Image:
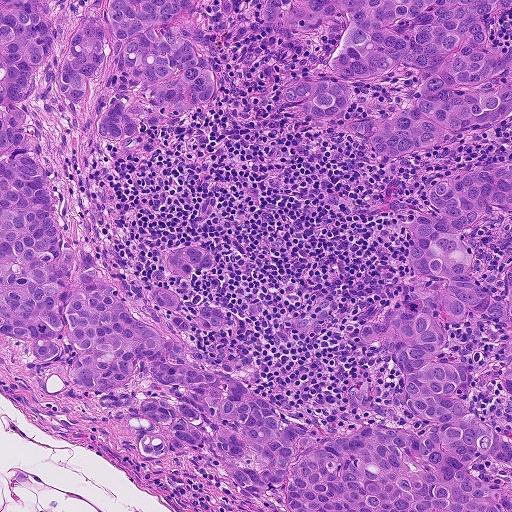
This is a crop of a whole-slide image: an H&E-stained breast-cancer sentinel lymph node section at roughly 10× magnification (the crop spans about 0.46 mm).
Question:
Show where the tumour is in this image.
Answer:
Outlines of four tumour regions, largest first (closed clockwise paths, crop pixels): region 1: (0, 0), (45, 0), (64, 26), (20, 105), (50, 169), (62, 247), (97, 251), (139, 310), (169, 282), (162, 260), (178, 243), (200, 243), (214, 268), (170, 289), (185, 292), (185, 314), (223, 302), (240, 327), (178, 336), (293, 420), (424, 430), (399, 366), (351, 329), (402, 284), (404, 238), (432, 209), (426, 186), (511, 157), (511, 511), (286, 511), (281, 487), (234, 489), (207, 451), (142, 460), (119, 420), (65, 377), (70, 350), (27, 363), (0, 338); region 2: (266, 0), (511, 0), (511, 13), (488, 18), (487, 46), (511, 46), (511, 120), (375, 162), (344, 129), (417, 102), (418, 69), (396, 65), (350, 80), (354, 108), (338, 125), (315, 127), (280, 94), (286, 82), (325, 77), (343, 16), (323, 18), (303, 36), (284, 36), (264, 18); region 3: (93, 0), (199, 0), (196, 3), (217, 92), (202, 110), (140, 138), (134, 150), (116, 152), (103, 146), (89, 134), (116, 70), (108, 54), (82, 105), (57, 99), (56, 76); region 4: (256, 0), (248, 3), (236, 2), (234, 16), (220, 16), (218, 1).
About 55% of the image area is annotated as tumour.